Question: 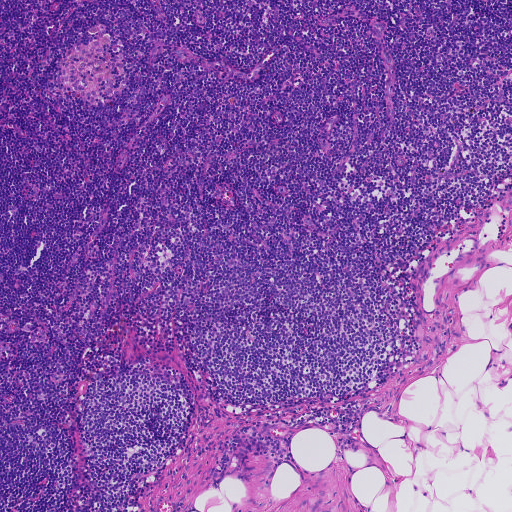
At roughly what magnification is this field shown?

Choices:
 (A) about 5×
 (B) about 2.5×
 (C) about 20×
 (D) about 10×
 (E) about 40×

Answer: (A) about 5×
A 0.93-mm field of an H&E-stained sentinel lymph node from a breast-cancer patient (whole-slide image), shown at about 5×.
Question: 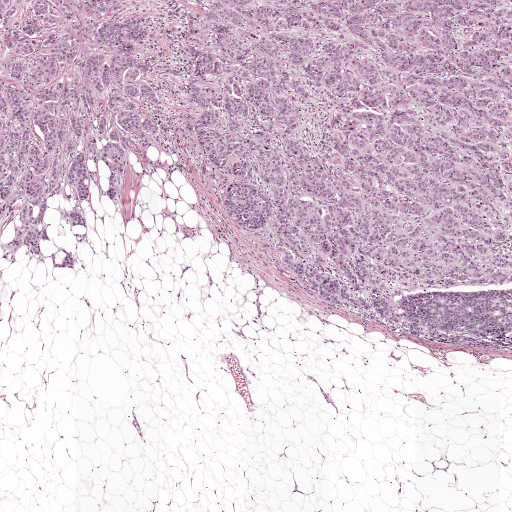
At roughly what magnification is this field shown?

Choices:
 (A) about 10×
 (B) about 40×
 (C) about 20×
 (D) about 2.5×
 (E) about 5×

Answer: (D) about 2.5×
H&E-stained section of a sentinel lymph node (breast cancer), from a whole-slide image, viewed at about 2.5×: the field is about 2.0 mm across.
The outlined metastatic tumour's edge, as a closed clockwise path of 23 points: (0, 0), (511, 0), (505, 352), (329, 306), (230, 220), (162, 111), (146, 166), (131, 149), (113, 204), (90, 182), (77, 205), (86, 244), (64, 217), (74, 200), (50, 199), (52, 243), (42, 242), (48, 255), (73, 253), (74, 268), (3, 249), (24, 198), (2, 220).
About 50% of this field is tumour.
Question: 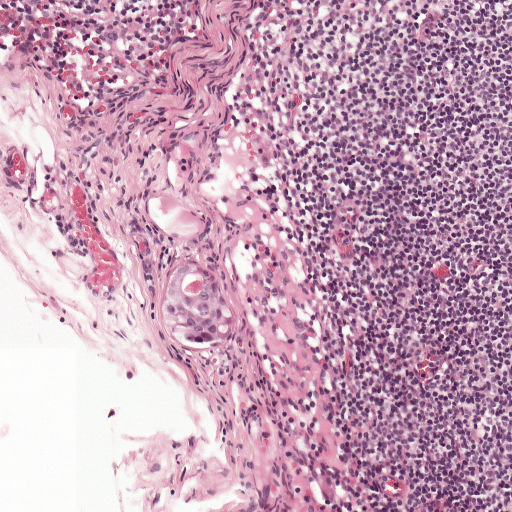
At roughly what magnification is this field shown?

Choices:
 (A) about 5×
 (B) about 20×
 (C) about 10×
 (D) about 2.5×
 (E) about 40×

Answer: (C) about 10×
A 0.5-mm field of an H&E-stained sentinel lymph node from a breast-cancer patient (whole-slide image), shown at about 10×.
One metastatic tumour region; its boundary, reduced to 8 corners and listed clockwise: (186, 258), (198, 260), (232, 278), (242, 314), (222, 346), (184, 354), (158, 327), (161, 288).
Tumour covers under 5% of the frame.
Question: 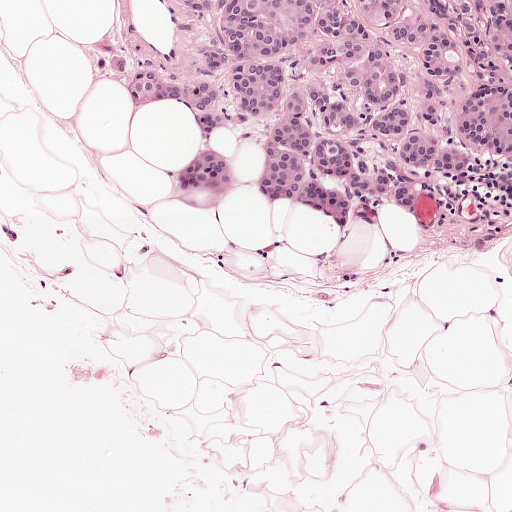
At roughly what magnification is this field shown?

Choices:
 (A) about 10×
 (B) about 2.5×
 (C) about 5×
 (D) about 20×
 (E) about 40×

Answer: (A) about 10×
Lymph node section stained with H&E, from a whole-slide image of a breast-cancer sentinel node. Magnification about 10×, about 0.5 mm across the frame.
Outlines of two tumour regions, largest first (closed clockwise paths, crop pixels): region 1: (338, 0), (406, 70), (393, 105), (444, 148), (460, 98), (511, 91), (511, 155), (407, 170), (412, 204), (382, 194), (367, 223), (354, 198), (340, 234), (271, 204), (264, 142), (292, 94), (390, 107), (365, 103), (340, 65), (309, 71), (335, 36), (314, 23), (266, 62), (284, 88), (258, 116), (231, 92), (245, 63), (216, 71), (212, 147), (233, 182), (188, 192), (176, 178), (205, 138), (202, 111), (135, 111), (110, 58), (194, 78), (225, 46), (221, 18), (184, 3); region 2: (355, 0), (467, 0), (480, 19), (511, 19), (511, 42), (495, 54), (497, 72), (482, 82), (468, 76), (466, 60), (449, 87), (448, 106), (441, 122), (428, 126), (422, 116), (427, 81), (418, 66), (420, 48), (394, 44), (362, 15).
Tumour covers about 20% of the frame.